Image:
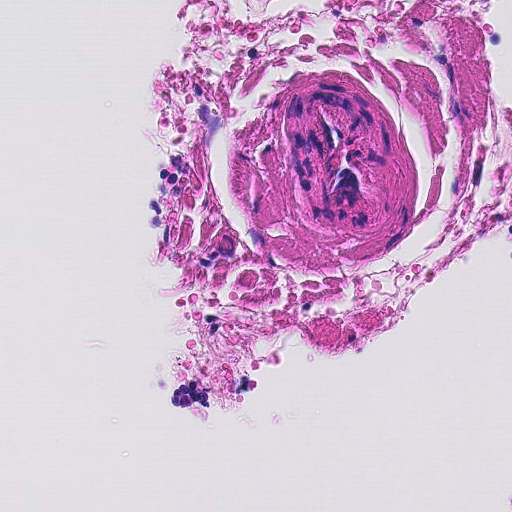
H&E-stained section of a sentinel lymph node (breast cancer), from a whole-slide image, viewed at about 20×: the field is about 0.23 mm across.
Question:
Does this lymph node field contain metastatic tumour?
Answer:
No. No metastatic tumour is outlined in this field.